Question: 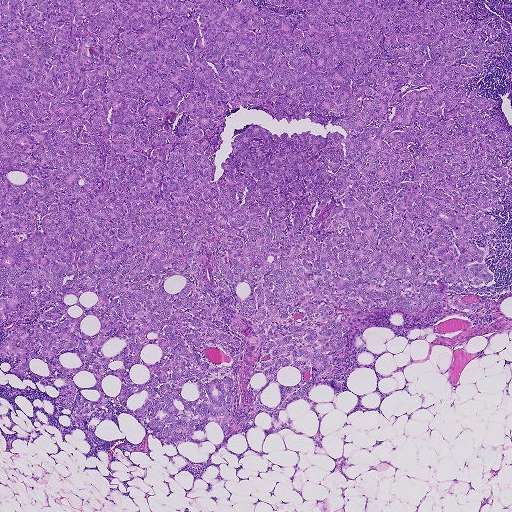
Which magnification is this H&E lymph node field most likely shown at?

Choices:
 (A) about 2.5×
 (B) about 10×
 (C) about 5×
 (D) about 40×
 (E) about 20×

Answer: (A) about 2.5×
This is a crop of a whole-slide image: an H&E-stained breast-cancer sentinel lymph node section at roughly 2.5× magnification (the crop spans about 1.9 mm).
Tumour region outline (a closed clockwise path, crop pixels): (0, 0), (499, 17), (505, 51), (464, 88), (502, 101), (511, 181), (498, 237), (472, 238), (493, 278), (448, 291), (487, 306), (352, 319), (341, 390), (280, 411), (295, 432), (235, 403), (162, 446), (109, 399), (90, 439), (11, 373).
Tumour covers about 70% of the frame.